Question: 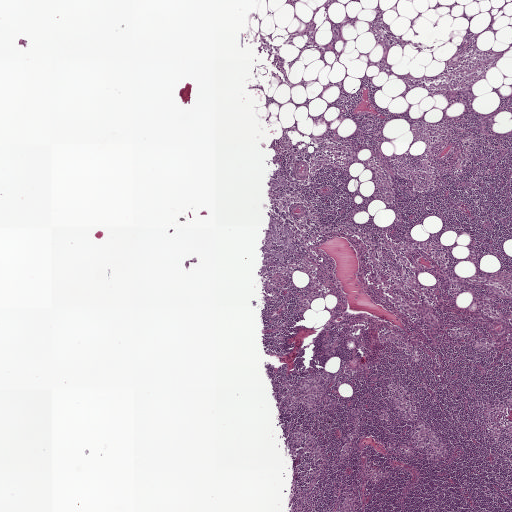
H&E-stained section of a sentinel lymph node (breast cancer), from a whole-slide image, viewed at about 2.5×: the field is about 2.0 mm across.
What fraction of the image area is metastatic tumour?

Choices:
 (A) about 10% to 20%
 (B) about 50% or more
 (C) about 5% or less
 (D) about 25% to 45%
 (E) none: no tumour is outlined

Answer: (C) about 5% or less
Two metastatic tumour regions, each outlined as a closed clockwise path in crop pixels (x, y), largest first: region 1: (270, 220), (288, 227), (293, 235), (292, 242), (295, 251), (285, 250), (285, 245), (278, 245), (273, 242), (266, 245), (264, 243), (273, 239), (271, 235), (262, 232), (264, 229), (269, 229); region 2: (282, 176), (287, 178), (288, 181), (287, 184), (283, 186), (279, 186), (273, 188), (271, 185), (271, 181), (280, 178).
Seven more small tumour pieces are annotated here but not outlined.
Under 5% of the field is tumour.